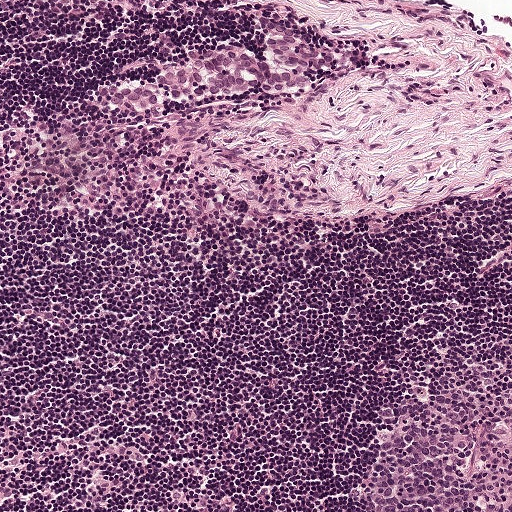
H&E-stained section of a sentinel lymph node (breast cancer), from a whole-slide image, viewed at about 10×: the field is about 0.5 mm across.
Metastatic tumour is annotated in this field.
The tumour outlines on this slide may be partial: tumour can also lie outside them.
The outlined metastatic tumour's edge, as a closed clockwise path of 20 points: (293, 36), (338, 62), (315, 68), (315, 82), (303, 89), (252, 85), (204, 100), (167, 100), (151, 111), (132, 104), (108, 105), (100, 92), (99, 87), (110, 81), (150, 78), (192, 48), (241, 45), (263, 56), (267, 54), (265, 38).
About 5% of the image area is annotated as tumour.